A 1.9-mm field of an H&E-stained sentinel lymph node from a breast-cancer patient (whole-slide image), shown at about 2.5×.
Image:
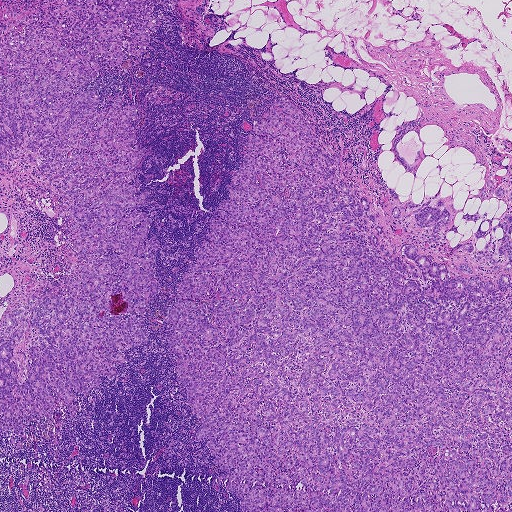
Question:
Is any metastatic breast cancer visible in this crop?
Answer:
Yes.
Boundaries of four metastatic tumour regions, simplified and listed clockwise, largest first: region 1: (271, 103), (295, 105), (368, 199), (360, 221), (376, 216), (389, 252), (412, 242), (452, 277), (468, 280), (466, 262), (497, 285), (509, 274), (511, 511), (243, 511), (223, 483), (212, 488), (227, 471), (207, 440), (191, 438), (200, 421), (167, 348), (208, 218), (221, 220), (244, 137); region 2: (37, 3), (162, 3), (150, 57), (102, 68), (82, 90), (98, 93), (97, 111), (112, 96), (138, 110), (137, 152), (152, 147), (136, 178), (150, 198), (136, 209), (152, 219), (160, 287), (141, 316), (146, 344), (123, 353), (130, 364), (75, 394), (72, 418), (58, 399), (12, 444), (0, 436), (2, 321), (64, 286), (76, 256), (69, 205), (36, 174), (43, 161), (25, 153), (13, 175), (0, 172), (0, 17); region 3: (480, 203), (478, 212), (481, 214), (486, 211), (489, 213), (487, 219), (492, 218), (495, 213), (492, 228), (499, 220), (511, 212), (511, 271), (501, 269), (493, 270), (493, 266), (484, 258), (478, 262), (474, 260), (474, 255), (477, 250), (483, 250), (486, 243), (484, 238), (475, 238), (474, 234), (482, 219), (474, 225), (473, 221), (465, 223), (464, 219), (460, 220), (462, 213), (468, 211), (468, 214), (474, 213); region 4: (431, 198), (429, 205), (436, 207), (435, 202), (439, 198), (444, 200), (449, 213), (448, 223), (440, 229), (439, 244), (424, 241), (431, 236), (428, 230), (431, 227), (419, 228), (414, 215), (409, 214), (408, 210), (416, 208), (408, 208), (405, 204), (410, 200), (412, 204), (422, 204).
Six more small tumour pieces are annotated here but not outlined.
Tumour covers about 55% of the frame.